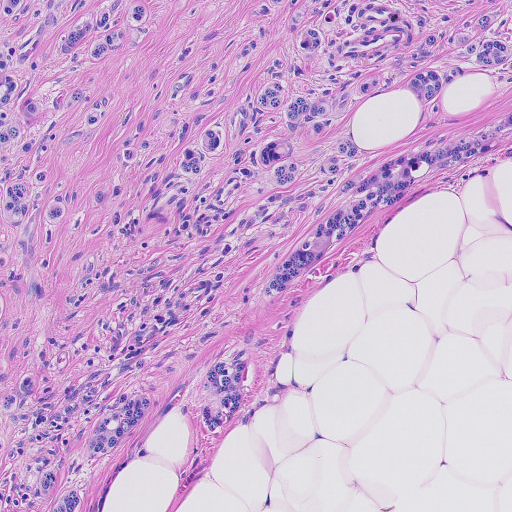
A 0.46-mm field of an H&E-stained sentinel lymph node from a breast-cancer patient (whole-slide image), shown at about 10×.
Tumour region outline (a closed clockwise path, crop pixels): (0, 0), (511, 0), (511, 136), (378, 208), (304, 278), (264, 328), (249, 392), (226, 427), (211, 436), (196, 422), (190, 380), (208, 352), (174, 378), (80, 511), (0, 511).
The annotated tumour makes up about 65% of the crop.